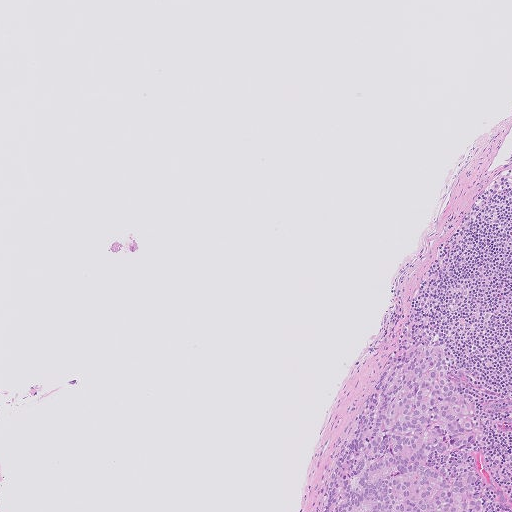
A 1.0-mm field of an H&E-stained sentinel lymph node from a breast-cancer patient (whole-slide image), shown at about 5×.
Tumour region outline (a closed clockwise path, crop pixels): (425, 341), (472, 371), (477, 442), (441, 461), (481, 473), (487, 511), (323, 511), (329, 472), (394, 345).
Tumour covers about 10% of the frame.